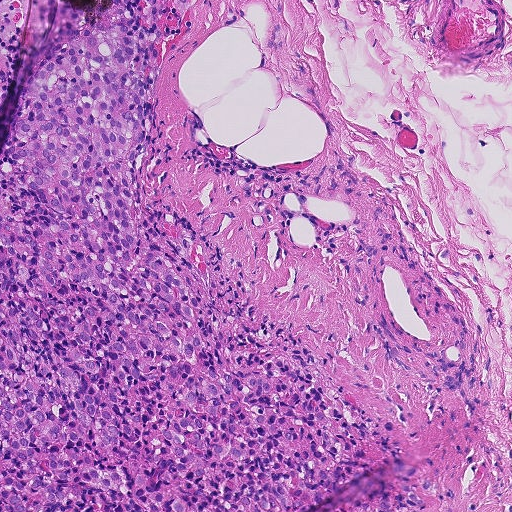
This is a crop of a whole-slide image: an H&E-stained breast-cancer sentinel lymph node section at roughly 10× magnification (the crop spans about 0.46 mm).
Boundaries of two metastatic tumour regions, simplified and listed clockwise, largest first: region 1: (88, 0), (127, 0), (137, 48), (142, 145), (127, 170), (134, 262), (147, 250), (160, 254), (186, 286), (223, 374), (290, 386), (323, 412), (340, 450), (395, 453), (311, 507), (0, 511), (0, 169), (24, 126), (24, 94), (82, 28); region 2: (418, 475), (423, 494), (423, 511), (345, 511).
The annotated tumour makes up about 35% of the crop.